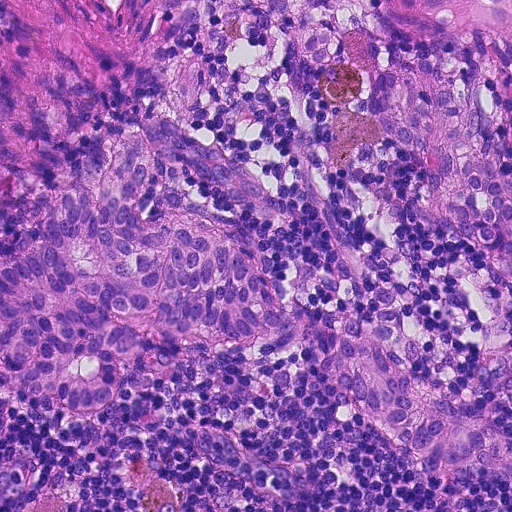
H&E-stained section of a sentinel lymph node (breast cancer), from a whole-slide image, viewed at about 20×: the field is about 0.23 mm across.
Boundaries of three metastatic tumour regions, simplified and listed clockwise, largest first: region 1: (139, 134), (150, 172), (136, 214), (148, 230), (188, 222), (216, 235), (267, 275), (289, 323), (248, 340), (200, 325), (183, 337), (153, 330), (114, 402), (96, 414), (36, 396), (4, 372), (0, 268), (33, 250), (62, 194), (99, 178); region 2: (383, 286), (400, 304), (402, 335), (422, 348), (412, 371), (417, 395), (442, 394), (466, 402), (482, 421), (511, 440), (511, 485), (484, 474), (459, 480), (434, 474), (384, 438), (317, 370), (319, 358), (350, 336), (372, 328), (379, 304), (373, 293); region 3: (474, 168), (511, 178), (511, 288), (494, 273), (484, 258), (470, 246), (452, 245), (436, 236), (426, 220), (427, 202), (439, 188).
Tumour covers about 25% of the frame.